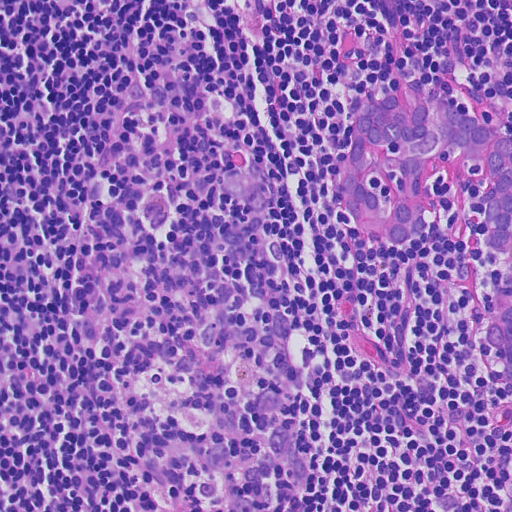
This is a crop of a whole-slide image: an H&E-stained breast-cancer sentinel lymph node section at roughly 20× magnification (the crop spans about 0.23 mm).
Boundaries of two metastatic tumour regions, simplified and listed clockwise, largest first: region 1: (415, 78), (511, 136), (511, 390), (500, 353), (483, 341), (492, 289), (508, 263), (481, 238), (489, 224), (482, 158), (450, 146), (433, 156), (424, 194), (432, 223), (422, 235), (394, 246), (354, 224), (338, 198), (363, 109); region 2: (511, 488), (511, 511), (500, 511), (500, 503).
The annotated tumour makes up about 10% of the crop.